Question: 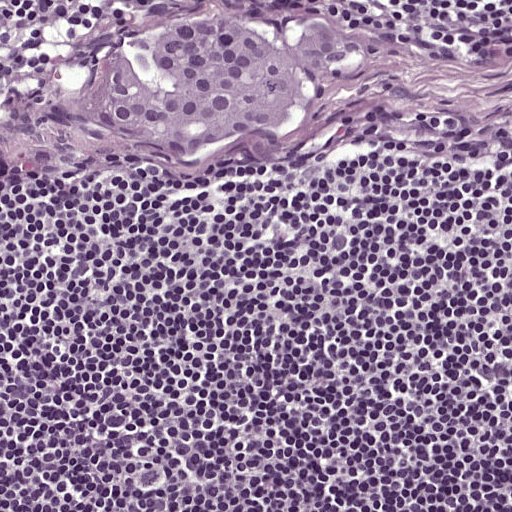
This is a crop of a whole-slide image: an H&E-stained breast-cancer sentinel lymph node section at roughly 20× magnification (the crop spans about 0.25 mm).
Estimate the proportion of this field that is metastatic tumour.

Choices:
 (A) about 25% to 45%
 (B) about 10% to 20%
 (C) about 5% or less
 (D) about 50% or more
 (E) none: no tumour is outlined

Answer: (B) about 10% to 20%
About 10% of the field is tumour.
Tumour region outline (a closed clockwise path, crop pixels): (190, 19), (264, 28), (326, 19), (378, 40), (385, 56), (342, 91), (300, 110), (288, 136), (228, 141), (175, 164), (42, 120), (44, 106), (120, 44).